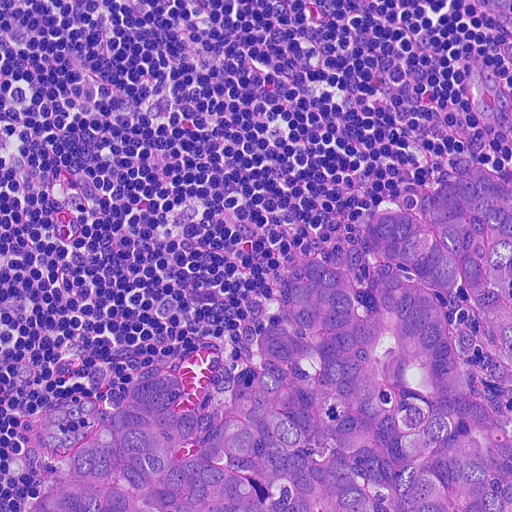
Lymph node section stained with H&E, from a whole-slide image of a breast-cancer sentinel node. Magnification about 20×, about 0.23 mm across the frame.
One metastatic tumour region; its boundary, reduced to 16 corners and listed clockwise: (476, 159), (511, 171), (511, 511), (25, 511), (148, 368), (178, 371), (189, 396), (175, 410), (232, 403), (235, 373), (262, 358), (260, 328), (305, 255), (362, 240), (374, 214), (448, 166).
The annotated tumour makes up about 35% of the crop.